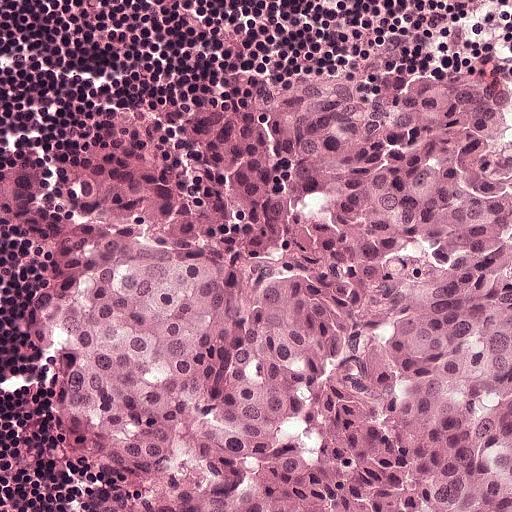
Lymph node section stained with H&E, from a whole-slide image of a breast-cancer sentinel node. Magnification about 20×, about 0.25 mm across the frame.
Metastatic tumour outline, simplified to 14 points and listed clockwise in crop pixels (x, y): (348, 64), (443, 66), (482, 98), (511, 158), (511, 511), (104, 511), (100, 459), (47, 430), (26, 374), (28, 317), (76, 214), (117, 180), (192, 183), (216, 113).
Tumour covers about 70% of the frame.